Lymph node section stained with H&E, from a whole-slide image of a breast-cancer sentinel node. Magnification about 10×, about 0.5 mm across the frame.
Image:
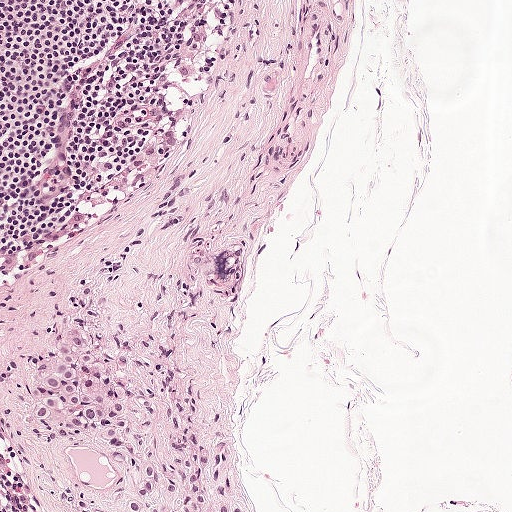
Question:
Describe where the metastatic carcinoma lies in this crop.
Answer:
The outlined metastatic tumour's edge, as a closed clockwise path of 17 points: (66, 328), (100, 337), (120, 356), (140, 393), (164, 412), (195, 410), (216, 421), (231, 460), (230, 511), (116, 511), (112, 502), (123, 488), (122, 478), (104, 456), (22, 425), (32, 365), (52, 336).
About 10% of the image area is annotated as tumour.